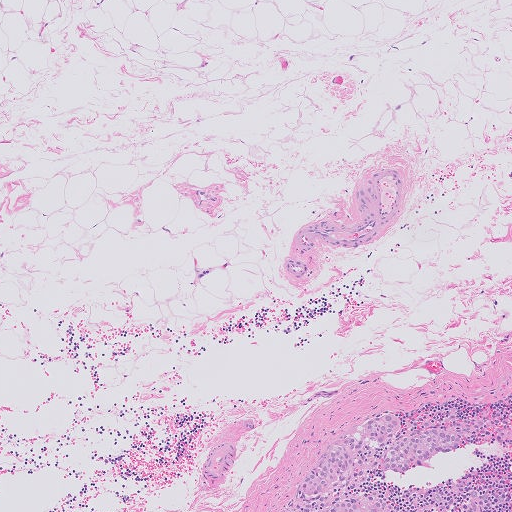
This is a crop of a whole-slide image: an H&E-stained breast-cancer sentinel lymph node section at roughly 5× magnification (the crop spans about 1.0 mm).
Question: Trace the edge of each tumour region in this crop, as (x, y) pixel points.
Answer: Boundaries of two metastatic tumour regions, simplified and listed clockwise, largest first: region 1: (392, 412), (401, 421), (400, 428), (405, 434), (412, 433), (422, 422), (429, 421), (435, 426), (465, 428), (467, 443), (462, 450), (434, 458), (399, 473), (383, 472), (378, 467), (383, 445), (362, 467), (323, 494), (302, 494), (301, 479), (320, 454), (341, 433), (377, 413); region 2: (355, 493), (369, 493), (378, 496), (384, 501), (389, 511), (322, 511), (333, 501).
The annotated tumour makes up about 5% of the crop.

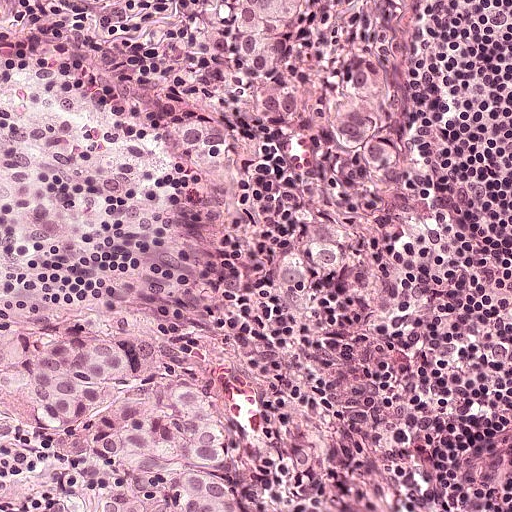
Lymph node section stained with H&E, from a whole-slide image of a breast-cancer sentinel node. Magnification about 20×, about 0.25 mm across the frame.
Question: Trace the edge of each tumour region in this crop, as (x, y) pixel points.
Answer: Three metastatic tumour regions, each outlined as a closed clockwise path in crop pixels (x, y), largest first: region 1: (0, 301), (66, 304), (186, 334), (216, 364), (239, 510), (0, 511); region 2: (392, 78), (418, 108), (418, 164), (411, 191), (386, 232), (377, 296), (369, 308), (342, 322), (292, 318), (281, 304), (281, 248), (298, 217), (336, 179), (342, 102), (364, 84); region 3: (320, 0), (316, 112), (309, 128), (260, 130), (240, 124), (232, 104), (216, 86), (222, 48), (240, 2).
The annotated tumour makes up about 30% of the crop.

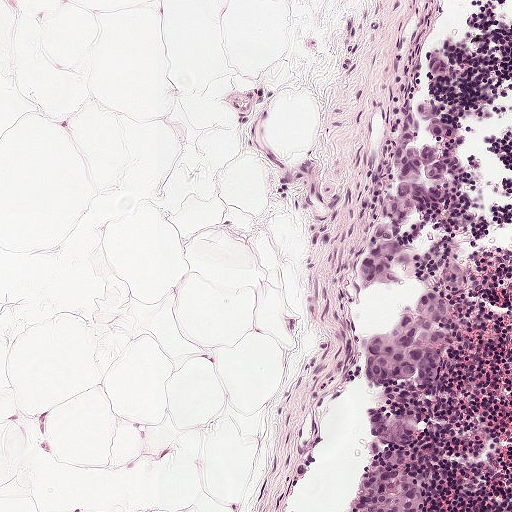
H&E-stained section of a sentinel lymph node (breast cancer), from a whole-slide image, viewed at about 10×: the field is about 0.5 mm across.
Question: Trace the edge of each tumour region in this crop, as (x, y) pixel points.
Answer: Boundaries of four metastatic tumour regions, simplified and listed clockwise, largest first: region 1: (404, 100), (418, 124), (420, 140), (441, 159), (441, 177), (434, 180), (440, 196), (428, 208), (413, 209), (408, 213), (397, 237), (396, 254), (392, 261), (400, 273), (396, 283), (384, 287), (368, 287), (354, 280), (354, 262), (375, 204), (394, 179), (392, 154); region 2: (433, 292), (446, 300), (447, 334), (444, 347), (444, 378), (432, 383), (424, 392), (418, 392), (411, 380), (386, 390), (374, 390), (358, 384), (360, 360), (368, 340), (390, 327), (412, 298); region 3: (370, 406), (398, 412), (413, 424), (418, 439), (407, 453), (406, 462), (408, 470), (422, 481), (423, 502), (420, 511), (340, 511), (356, 481), (372, 463), (362, 436), (366, 410); region 4: (421, 99), (441, 109), (442, 120), (452, 126), (453, 143), (434, 142), (422, 134), (416, 108), (417, 102).
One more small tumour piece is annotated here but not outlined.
The annotated tumour makes up about 10% of the crop.

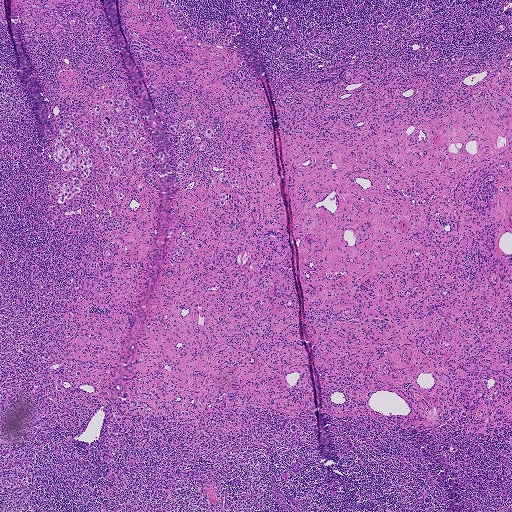
This is a crop of a whole-slide image: an H&E-stained breast-cancer sentinel lymph node section at roughly 2.5× magnification (the crop spans about 1.9 mm).
Question: Trace the edge of each tumour region in this crop, as (x, y) pixel points.
Answer: Outlines of the eight largest metastatic tumour regions, each a closed clockwise path in crop pixels (x, y), largest first: region 1: (68, 122), (72, 123), (74, 130), (71, 133), (68, 132), (67, 137), (77, 138), (89, 149), (92, 166), (86, 179), (83, 179), (81, 176), (81, 169), (74, 170), (83, 185), (83, 188), (81, 192), (74, 194), (72, 198), (59, 203), (54, 199), (49, 200), (47, 193), (55, 181), (61, 182), (62, 163), (57, 162), (52, 157), (53, 142), (54, 138), (60, 136), (58, 128); region 2: (136, 115), (144, 125), (142, 127), (135, 124), (136, 130), (146, 141), (142, 144), (136, 138), (131, 140), (129, 134), (133, 129), (125, 129), (127, 140), (122, 148), (136, 145), (138, 154), (144, 156), (142, 161), (146, 169), (129, 162), (127, 168), (124, 167), (120, 159), (122, 157), (116, 153), (109, 159), (92, 138), (96, 127), (104, 131), (107, 126), (101, 123), (103, 117), (109, 116), (114, 127), (121, 123), (130, 125), (130, 116); region 3: (133, 39), (136, 39), (148, 46), (155, 47), (164, 52), (168, 52), (171, 52), (174, 53), (177, 56), (178, 59), (177, 62), (173, 62), (170, 61), (167, 60), (163, 54), (159, 53), (156, 54), (149, 52), (146, 50), (140, 52), (136, 52), (131, 48), (130, 45), (131, 41); region 4: (109, 98), (115, 101), (119, 99), (128, 99), (130, 102), (130, 105), (127, 107), (121, 106), (123, 110), (121, 113), (118, 113), (105, 109), (101, 103), (103, 100); region 5: (230, 15), (233, 16), (238, 22), (239, 29), (239, 32), (237, 34), (233, 34), (230, 35), (232, 42), (229, 44), (226, 45), (223, 44), (224, 40), (227, 40), (224, 34), (225, 31), (227, 28), (234, 30), (233, 29), (228, 25), (226, 22), (227, 16); region 6: (394, 17), (396, 20), (396, 23), (389, 28), (387, 35), (384, 36), (380, 34), (377, 24), (381, 23), (385, 23), (390, 18); region 7: (180, 160), (186, 162), (188, 168), (187, 171), (193, 172), (193, 179), (191, 180), (188, 179), (186, 177), (187, 174), (185, 172), (185, 169), (184, 172), (181, 174), (178, 173), (176, 171), (177, 164); region 8: (209, 20), (219, 23), (220, 26), (219, 29), (216, 31), (209, 30), (207, 28), (205, 24), (206, 21).
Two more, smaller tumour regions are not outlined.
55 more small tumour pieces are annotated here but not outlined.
About 5% of the image area is annotated as tumour.